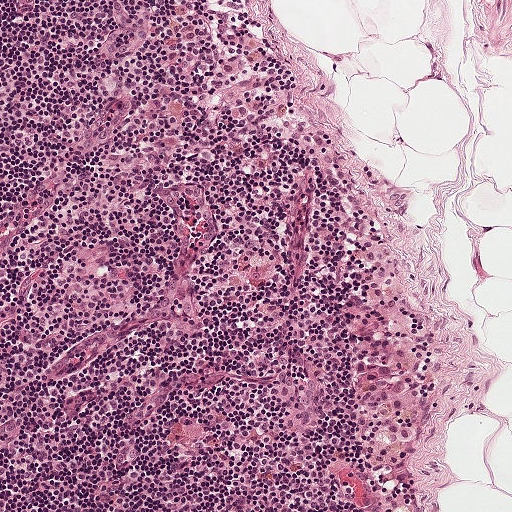
Lymph node section stained with H&E, from a whole-slide image of a breast-cancer sentinel node. Magnification about 10×, about 0.5 mm across the frame.
Metastatic tumour outline, simplified to 12 points and listed clockwise in crop pixels (x, y): (384, 354), (403, 362), (424, 397), (423, 422), (414, 442), (409, 445), (386, 444), (372, 438), (356, 420), (362, 399), (356, 376), (358, 355).
Tumour covers under 5% of the frame.